Image:
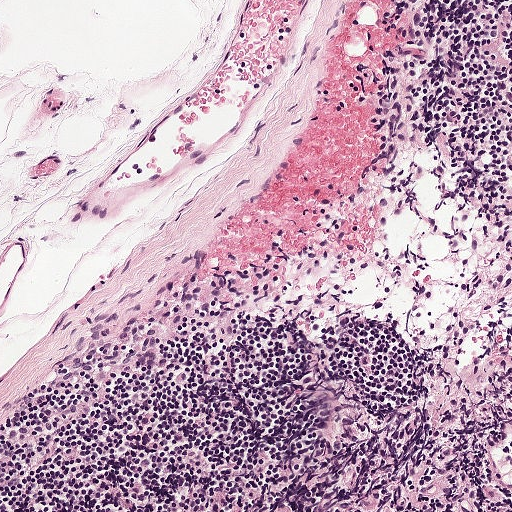
A 0.5-mm field of an H&E-stained sentinel lymph node from a breast-cancer patient (whole-slide image), shown at about 10×.
Question:
Is any metastatic breast cancer visible in this crop?
Answer:
No. No metastatic tumour is outlined in this field.